Lymph node section stained with H&E, from a whole-slide image of a breast-cancer sentinel node. Magnification about 20×, about 0.23 mm across the frame.
Image:
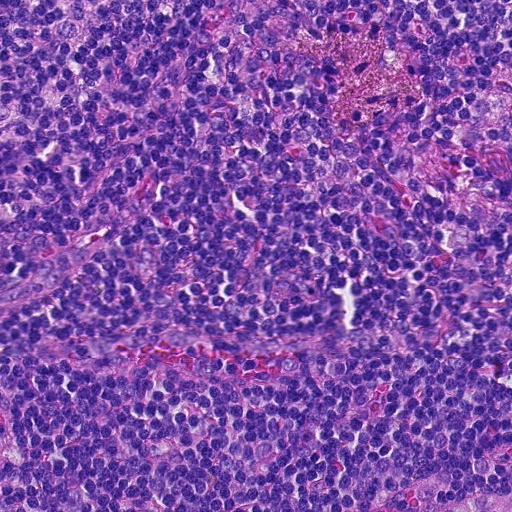
Question:
Does this lymph node field contain metastatic tumour?
Answer:
No: no metastatic tumour is outlined anywhere in this field.